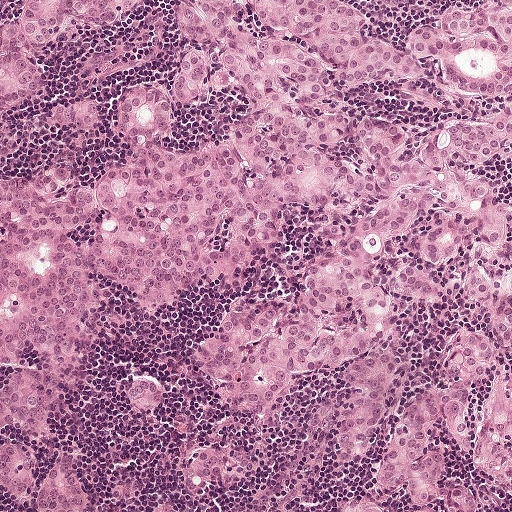
H&E-stained section of a sentinel lymph node (breast cancer), from a whole-slide image, viewed at about 10×: the field is about 0.5 mm across.
Outlines of five tumour regions, largest first (closed clockwise paths, crop pixels): region 1: (178, 0), (340, 0), (393, 51), (511, 4), (511, 486), (440, 447), (487, 511), (351, 511), (456, 300), (344, 463), (342, 374), (250, 417), (187, 361), (237, 300), (334, 257), (328, 213), (280, 208), (241, 286), (176, 319), (98, 282), (49, 440), (0, 436), (0, 386), (39, 355), (2, 366), (0, 174), (97, 180), (126, 85), (163, 94), (175, 153), (246, 108), (168, 101), (197, 46), (168, 26), (116, 77), (78, 83), (86, 56); region 2: (138, 0), (124, 18), (97, 29), (59, 20), (38, 53), (47, 75), (38, 92), (0, 111), (0, 50), (3, 30), (6, 22), (19, 11), (21, 2); region 3: (19, 444), (34, 458), (38, 466), (34, 476), (36, 488), (41, 486), (46, 472), (55, 464), (64, 464), (73, 470), (78, 492), (74, 511), (33, 511), (34, 504), (32, 502), (0, 492), (0, 449); region 4: (216, 443), (240, 453), (253, 466), (250, 473), (234, 485), (214, 496), (202, 496), (184, 492), (180, 482), (182, 464), (198, 447); region 5: (133, 377), (145, 377), (165, 388), (165, 398), (161, 408), (151, 414), (143, 414), (132, 408), (122, 392), (124, 385).
The annotated tumour makes up about 70% of the crop.